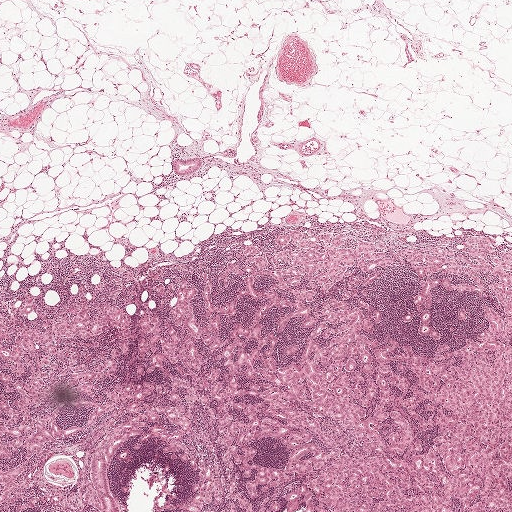
A 2.0-mm field of an H&E-stained sentinel lymph node from a breast-cancer patient (whole-slide image), shown at about 2.5×.
This field holds annotated metastatic tumour.
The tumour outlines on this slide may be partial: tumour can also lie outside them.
Outlines of two tumour regions, largest first (closed clockwise paths, crop pixels): region 1: (470, 236), (492, 239), (497, 255), (511, 251), (511, 511), (459, 511), (458, 499), (455, 511), (328, 511), (319, 501), (311, 480), (340, 457), (404, 460), (429, 450), (435, 414), (431, 429), (421, 431), (403, 406), (418, 383), (395, 368), (404, 345), (423, 354), (441, 344), (464, 346), (487, 325), (483, 303), (503, 319), (490, 293), (437, 289), (430, 324), (442, 338), (431, 342), (418, 332), (418, 280), (449, 276), (477, 285), (464, 269), (474, 262), (465, 254); region 2: (296, 231), (302, 233), (303, 240), (317, 244), (317, 253), (334, 247), (354, 251), (362, 241), (373, 244), (376, 248), (371, 254), (363, 254), (361, 258), (354, 259), (354, 263), (348, 269), (351, 274), (340, 278), (326, 288), (313, 281), (306, 283), (306, 274), (301, 277), (301, 285), (294, 286), (256, 274), (259, 269), (279, 270), (290, 266), (283, 262), (282, 257), (274, 264), (271, 258), (279, 250), (297, 248), (297, 244), (290, 239), (284, 245), (276, 242), (280, 235).
About 10% of the image area is annotated as tumour.